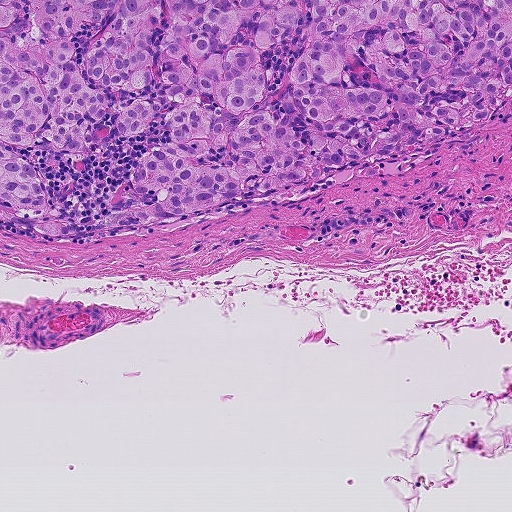
H&E-stained section of a sentinel lymph node (breast cancer), from a whole-slide image, viewed at about 10×: the field is about 0.46 mm across.
This field holds annotated metastatic tumour.
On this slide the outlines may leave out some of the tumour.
Metastatic tumour outline, simplified to 17 points and listed clockwise in crop pixels (x, y): (0, 0), (511, 0), (511, 93), (452, 140), (315, 189), (174, 218), (129, 176), (137, 158), (173, 140), (167, 112), (152, 134), (93, 155), (10, 149), (40, 170), (46, 219), (79, 236), (6, 224).
About 35% of the image area is annotated as tumour.